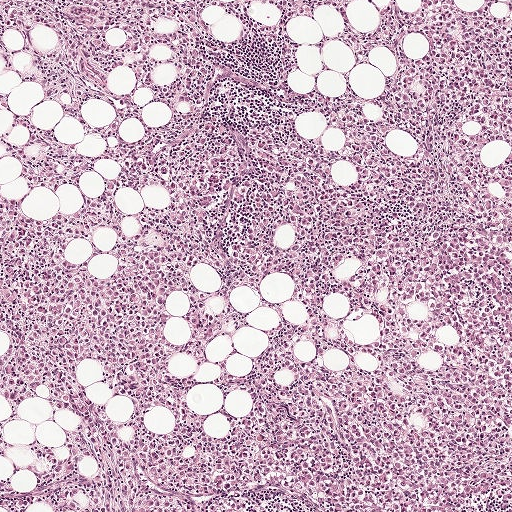
H&E-stained section of a sentinel lymph node (breast cancer), from a whole-slide image, viewed at about 5×: the field is about 1 mm across.
Question: Is any metastatic breast cancer visible in this crop?
Answer: Yes.
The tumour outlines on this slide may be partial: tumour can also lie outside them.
Boundaries of two metastatic tumour regions, simplified and listed clockwise, largest first: region 1: (501, 223), (511, 240), (511, 511), (312, 511), (311, 457), (329, 416), (388, 381), (473, 366), (477, 345), (428, 294), (424, 270), (448, 239); region 2: (0, 195), (31, 220), (54, 222), (65, 260), (92, 276), (160, 246), (170, 276), (163, 337), (184, 394), (140, 411), (124, 394), (107, 394), (99, 364), (82, 357), (75, 371), (96, 403), (92, 416), (52, 410), (40, 386), (11, 413), (0, 395).
The annotated tumour makes up about 25% of the crop.